H&E-stained section of a sentinel lymph node (breast cancer), from a whole-slide image, viewed at about 2.5×: the field is about 2.0 mm across.
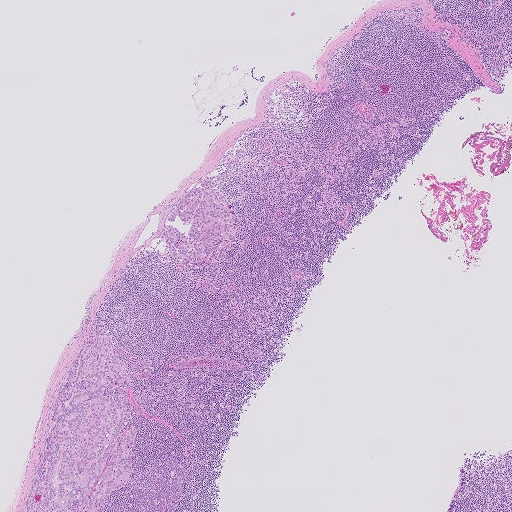
Boundaries of two metastatic tumour regions, simplified and listed clockwise, largest first: region 1: (102, 333), (125, 348), (128, 384), (110, 393), (130, 399), (137, 436), (133, 456), (141, 461), (133, 464), (127, 487), (116, 492), (101, 511), (24, 511), (54, 398), (87, 335); region 2: (212, 179), (214, 185), (227, 196), (235, 218), (233, 241), (223, 256), (203, 267), (174, 260), (165, 244), (166, 221), (171, 210), (196, 183).
Tumour covers about 5% of the frame.